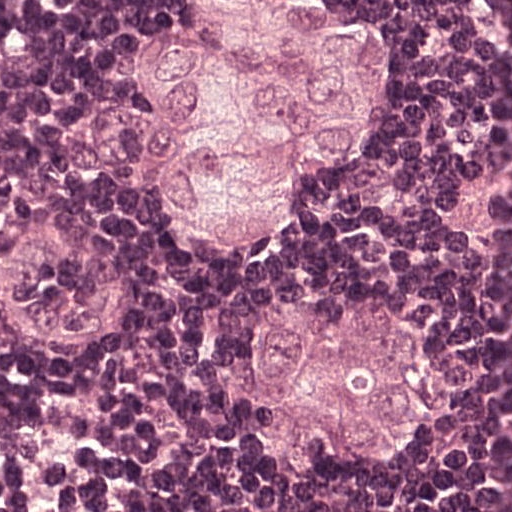
This is a crop of a whole-slide image: an H&E-stained breast-cancer sentinel lymph node section at roughly 40× magnification (the crop spans about 0.12 mm).
Tumour region outline (a closed clockwise path, crop pixels): (330, 0), (363, 47), (366, 114), (355, 151), (311, 195), (274, 280), (329, 291), (381, 284), (418, 306), (443, 373), (443, 425), (418, 462), (359, 462), (322, 479), (300, 473), (277, 451), (214, 291), (159, 236), (148, 169), (122, 140), (144, 106), (129, 69), (177, 2).
About 30% of this field is tumour.